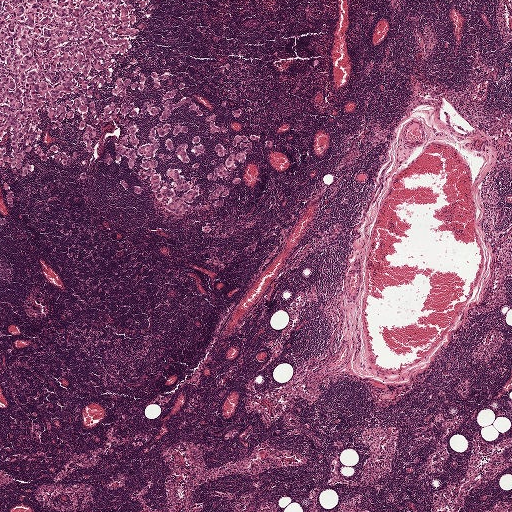
This is a crop of a whole-slide image: an H&E-stained breast-cancer sentinel lymph node section at roughly 2.5× magnification (the crop spans about 2.0 mm).
Tumour region outline (a closed clockwise path, crop pixels): (0, 0), (153, 0), (133, 45), (141, 68), (184, 79), (227, 129), (209, 134), (186, 103), (167, 114), (188, 131), (157, 138), (156, 152), (194, 136), (203, 151), (159, 160), (166, 184), (166, 167), (187, 177), (197, 163), (207, 192), (215, 145), (272, 141), (253, 145), (225, 209), (198, 195), (179, 216), (118, 191), (126, 165), (76, 176), (112, 149), (115, 124), (85, 153), (78, 113), (62, 132), (43, 113), (46, 144), (78, 158), (32, 155), (14, 207), (0, 201).
About 10% of the image area is annotated as tumour.